Image:
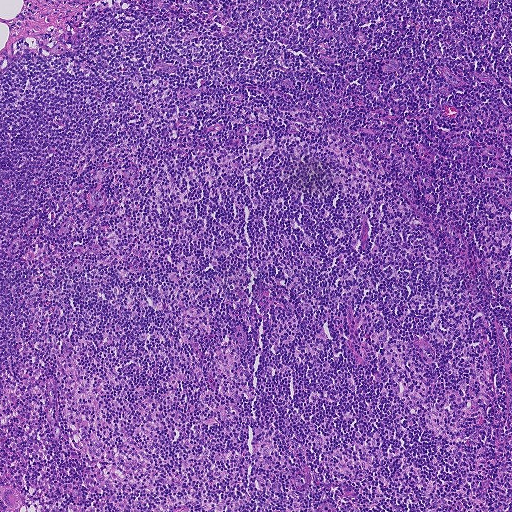
This is a crop of a whole-slide image: an H&E-stained breast-cancer sentinel lymph node section at roughly 5× magnification (the crop spans about 0.93 mm).
Question:
Does this lymph node field contain metastatic tumour?
Answer:
No. No metastatic tumour is outlined in this field.